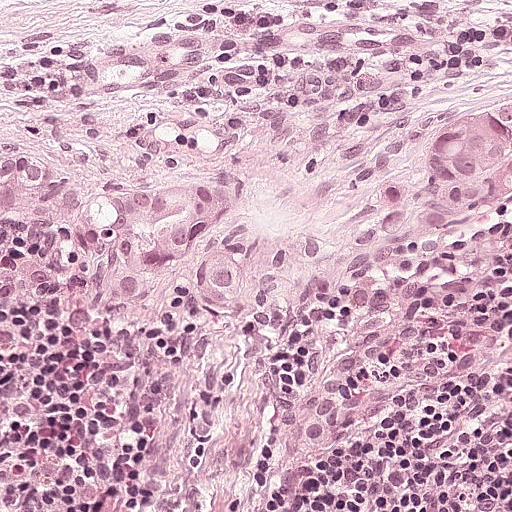
H&E-stained section of a sentinel lymph node (breast cancer), from a whole-slide image, viewed at about 20×: the field is about 0.25 mm across.
Question: Show where the tumour is in this image.
Answer: Two metastatic tumour regions, each outlined as a closed clockwise path in crop pixels (x, y), largest first: region 1: (511, 108), (511, 210), (474, 230), (436, 241), (420, 254), (401, 281), (335, 306), (325, 302), (332, 276), (370, 210), (420, 178), (436, 147); region 2: (197, 166), (226, 174), (234, 182), (234, 222), (211, 237), (182, 287), (163, 305), (139, 317), (108, 317), (95, 312), (88, 288), (97, 264), (92, 218), (97, 194), (102, 186), (129, 180), (171, 192).
About 10% of this field is tumour.